Lymph node section stained with H&E, from a whole-slide image of a breast-cancer sentinel node. Magnification about 20×, about 0.23 mm across the frame.
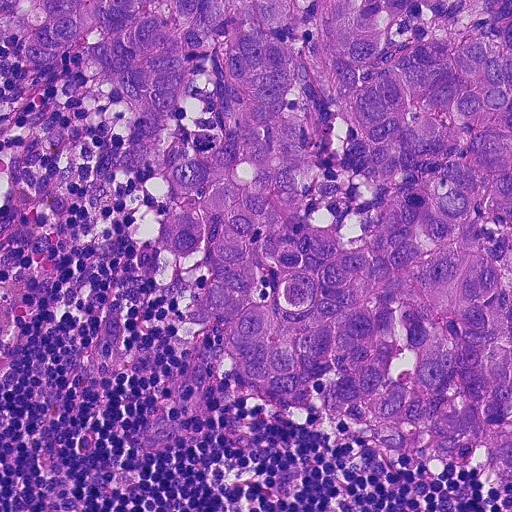
One metastatic tumour region; its boundary, reduced to 21 corners and listed clockwise: (0, 0), (511, 0), (511, 467), (497, 471), (484, 447), (465, 468), (410, 456), (360, 438), (325, 395), (299, 388), (274, 399), (250, 387), (204, 317), (215, 264), (204, 238), (184, 257), (160, 242), (168, 153), (158, 128), (80, 51), (27, 62).
About 60% of the image area is annotated as tumour.